This is a crop of a whole-slide image: an H&E-stained breast-cancer sentinel lymph node section at roughly 2.5× magnification (the crop spans about 2.0 mm).
Question: 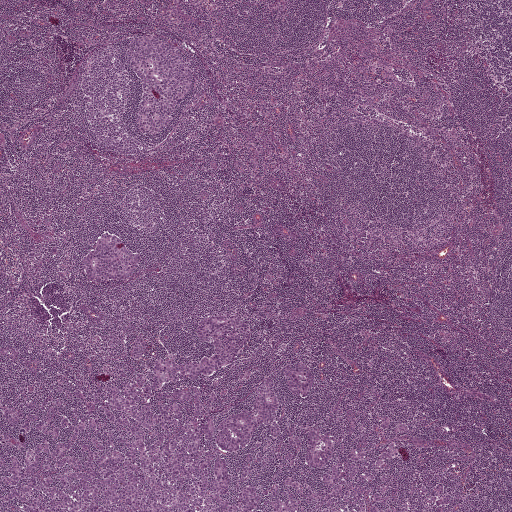
Roughly what share of this field is metastatic tumour?

Choices:
 (A) about 50% or more
 (B) about 5% or less
 (C) about 10% to 20%
 (D) none: no tumour is outlined
 (E) about 25% to 45%

Answer: (C) about 10% to 20%
Outlines of four tumour regions, largest first (closed clockwise paths, crop pixels): region 1: (240, 317), (252, 336), (237, 360), (179, 387), (226, 387), (251, 408), (272, 378), (283, 430), (347, 406), (364, 421), (408, 424), (382, 476), (400, 490), (438, 482), (453, 501), (392, 497), (401, 510), (0, 511), (0, 453), (14, 452), (0, 430), (39, 443), (37, 430), (8, 427), (0, 405), (59, 397), (58, 385), (104, 396), (146, 369), (129, 358), (137, 337), (151, 361), (198, 361), (215, 346), (198, 321); region 2: (140, 35), (157, 36), (172, 43), (184, 55), (191, 69), (194, 85), (189, 95), (178, 106), (171, 122), (159, 133), (143, 134), (139, 131), (137, 115), (141, 83), (126, 61), (126, 50), (131, 40); region 3: (110, 231), (121, 237), (128, 248), (140, 253), (142, 259), (141, 265), (133, 276), (122, 282), (104, 285), (92, 283), (88, 278), (82, 265), (82, 258), (100, 235); region 4: (300, 361), (311, 368), (315, 380), (310, 396), (296, 396), (289, 390), (281, 370), (286, 366), (292, 365).
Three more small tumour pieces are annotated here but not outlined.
About 20% of the field is tumour.